Question: 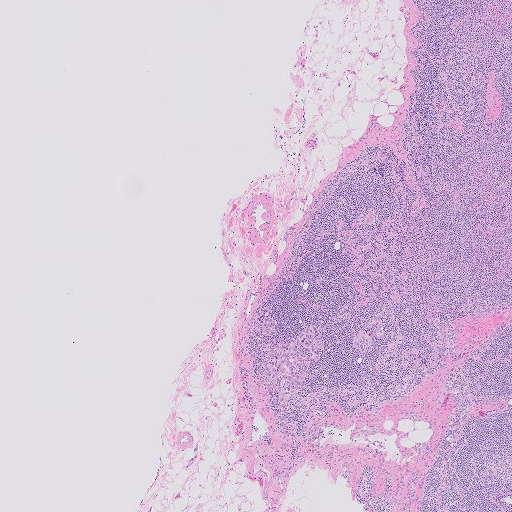
Which magnification is this H&E lymph node field most likely shown at?

Choices:
 (A) about 2.5×
 (B) about 20×
 (C) about 5×
 (D) about 40×
 (E) about 10×

Answer: (A) about 2.5×
A 2.0-mm field of an H&E-stained sentinel lymph node from a breast-cancer patient (whole-slide image), shown at about 2.5×.
Boundaries of four metastatic tumour regions, simplified and listed clockwise, largest first: region 1: (308, 324), (314, 324), (320, 331), (323, 343), (317, 361), (308, 367), (301, 365), (301, 368), (308, 371), (305, 388), (299, 389), (285, 385), (277, 390), (274, 388), (271, 397), (267, 396), (264, 389), (272, 385), (264, 370), (264, 363), (274, 360), (274, 347), (278, 342), (295, 337); region 2: (267, 306), (272, 308), (269, 314), (275, 318), (275, 325), (268, 336), (261, 334), (256, 329), (252, 316), (257, 310); region 3: (368, 330), (371, 340), (369, 354), (362, 354), (352, 346), (351, 343), (357, 333); region 4: (382, 321), (385, 332), (385, 336), (384, 339), (380, 340), (374, 338), (372, 334), (374, 327), (376, 324), (379, 322).
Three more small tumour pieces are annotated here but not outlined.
Under 5% of this field is tumour.